Image:
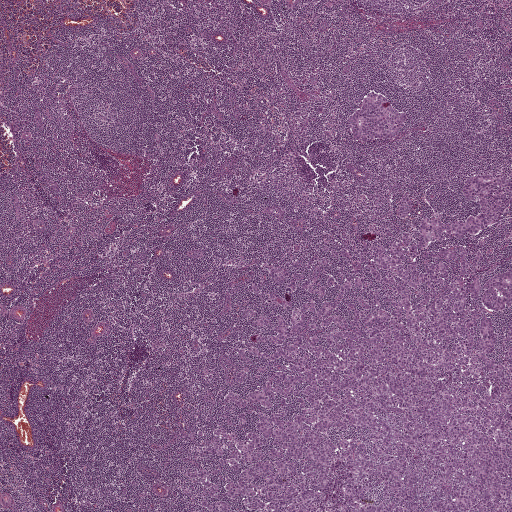
H&E-stained section of a sentinel lymph node (breast cancer), from a whole-slide image, viewed at about 2.5×: the field is about 2.0 mm across.
Question:
Which parts of this field are metastatic tumour? Answer with the outline of each region, in pixels.
Answer:
Outlines of two tumour regions, largest first (closed clockwise paths, crop pixels): region 1: (469, 176), (511, 180), (503, 219), (442, 240), (511, 266), (511, 511), (203, 511), (184, 460), (246, 433), (220, 425), (266, 379), (232, 380), (272, 331), (241, 311), (280, 310), (248, 285), (305, 302), (262, 266), (370, 255), (408, 193), (452, 222); region 2: (376, 90), (387, 96), (394, 107), (406, 112), (408, 118), (407, 124), (399, 135), (388, 141), (370, 144), (358, 142), (354, 137), (348, 124), (348, 117), (366, 94).
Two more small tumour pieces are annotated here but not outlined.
About 30% of the image area is annotated as tumour.